Question: 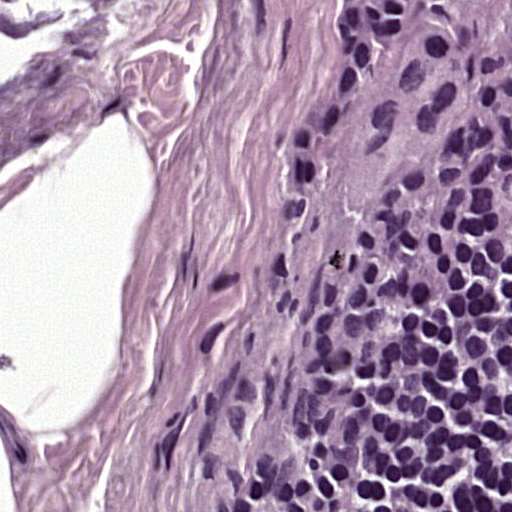
About what magnification does this crop show?

Choices:
 (A) about 10×
 (B) about 40×
 (C) about 5×
 (D) about 2.5×
 (E) about 20×

Answer: (B) about 40×
Lymph node section stained with H&E, from a whole-slide image of a breast-cancer sentinel node. Magnification about 40×, about 0.12 mm across the frame.
The outlined metastatic tumour's edge, as a closed clockwise path of 7 points: (441, 7), (470, 48), (469, 120), (377, 210), (310, 257), (325, 142), (373, 66).
The annotated tumour makes up about 10% of the crop.